Lymph node section stained with H&E, from a whole-slide image of a breast-cancer sentinel node. Magnification about 20×, about 0.23 mm across the frame.
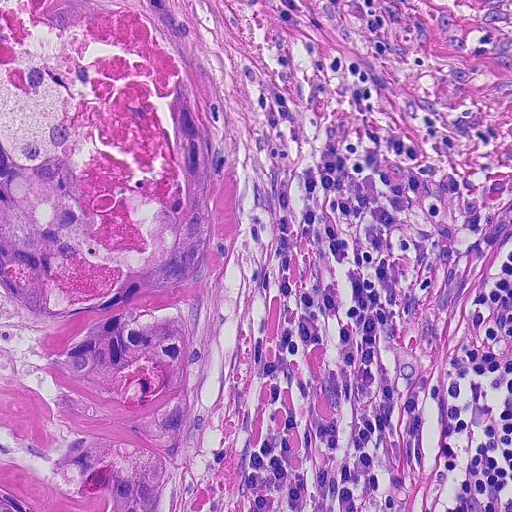
One metastatic tumour region; its boundary, reduced to 5 corners and listed clockwise: (0, 0), (196, 0), (242, 193), (177, 511), (0, 511).
About 45% of this field is tumour.